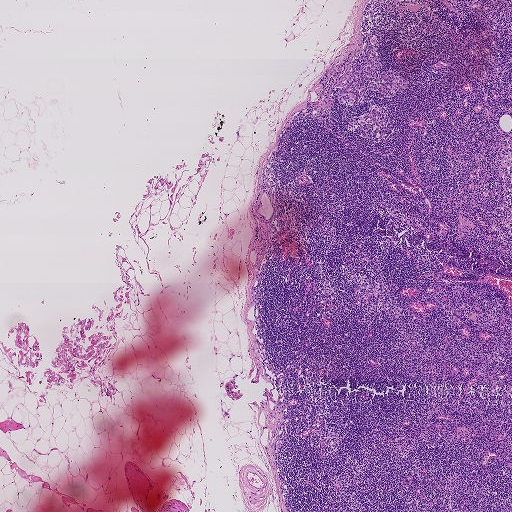
Lymph node section stained with H&E, from a whole-slide image of a breast-cancer sentinel node. Magnification about 2.5×, about 1.9 mm across the frame.
Question: Is there metastatic carcinoma in this field?
Answer: Yes.
One metastatic tumour region; its boundary, reduced to 20 corners and listed clockwise: (372, 45), (381, 54), (379, 59), (385, 62), (377, 70), (398, 71), (408, 82), (407, 87), (404, 92), (397, 91), (388, 98), (368, 89), (363, 103), (353, 106), (340, 104), (338, 88), (344, 89), (349, 76), (367, 64), (362, 59).
The annotated tumour makes up under 5% of the crop.

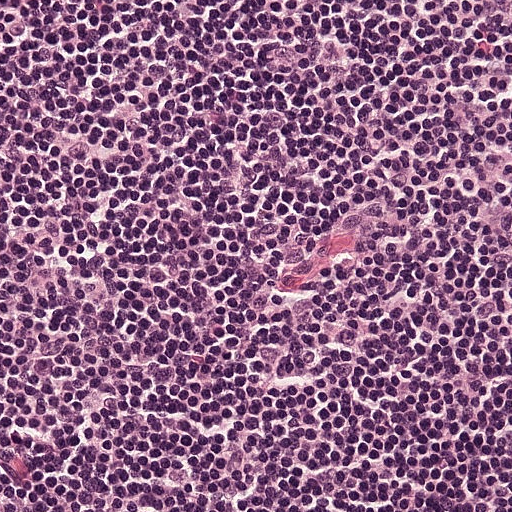
Lymph node section stained with H&E, from a whole-slide image of a breast-cancer sentinel node. Magnification about 20×, about 0.25 mm across the frame.
Question: Is there metastatic carcinoma in this field?
Answer: No. No metastatic tumour is outlined in this field.

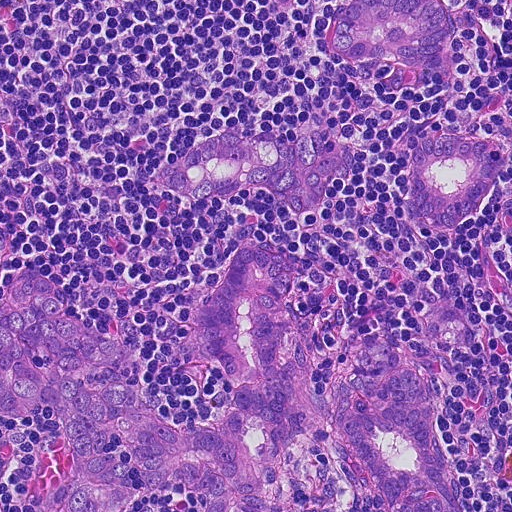
H&E-stained section of a sentinel lymph node (breast cancer), from a whole-slide image, viewed at about 20×: the field is about 0.23 mm across.
Question: Is there metastatic carcinoma in this field?
Answer: Yes.
Outlines of five tumour regions, largest first (closed clockwise paths, crop pixels): region 1: (253, 240), (276, 251), (284, 348), (306, 334), (318, 356), (312, 426), (274, 462), (269, 511), (132, 498), (60, 511), (63, 428), (46, 408), (0, 414), (2, 292), (44, 270), (114, 340), (146, 408), (193, 426), (226, 394), (204, 299); region 2: (446, 301), (469, 311), (476, 334), (454, 346), (428, 346), (436, 418), (458, 492), (472, 511), (379, 511), (338, 428), (340, 384), (351, 361), (369, 342), (414, 362), (424, 314); region 3: (245, 133), (324, 140), (345, 153), (323, 202), (305, 220), (265, 188), (240, 185), (192, 199), (168, 188), (150, 170), (192, 143), (217, 137); region 4: (462, 131), (488, 135), (508, 149), (484, 195), (466, 215), (442, 225), (416, 223), (404, 199), (408, 148), (414, 142), (437, 134); region 5: (351, 0), (432, 0), (448, 16), (449, 41), (431, 58), (380, 58), (354, 62), (330, 56), (326, 41), (336, 16).
The annotated tumour makes up about 35% of the crop.

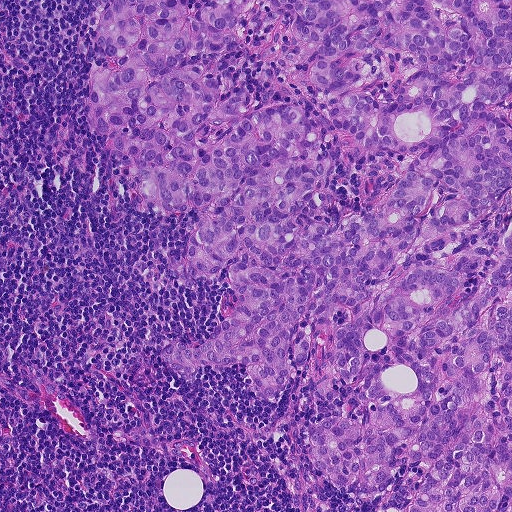
H&E-stained section of a sentinel lymph node (breast cancer), from a whole-slide image, viewed at about 10×: the field is about 0.46 mm across.
Question: Is there metastatic carcinoma in this field?
Answer: Yes.
The outlined metastatic tumour's edge, as a closed clockwise path of 22 points: (112, 0), (511, 0), (511, 511), (343, 496), (302, 448), (341, 396), (319, 408), (306, 370), (275, 408), (242, 365), (190, 381), (162, 362), (164, 341), (207, 338), (233, 305), (227, 268), (184, 289), (180, 247), (204, 214), (149, 216), (92, 136), (83, 96).
Tumour covers about 65% of the frame.